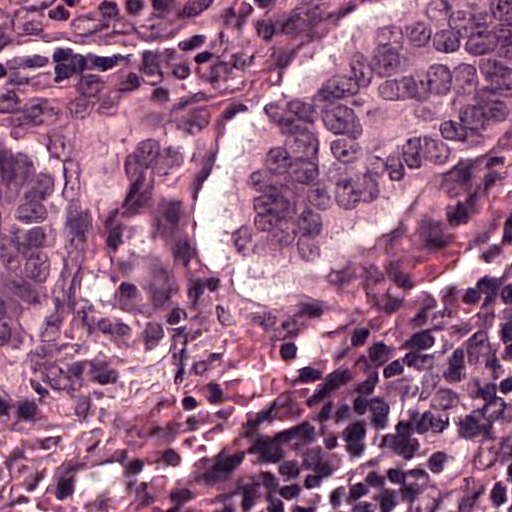
A 0.12-mm field of an H&E-stained sentinel lymph node from a breast-cancer patient (whole-slide image), shown at about 40×.
Outlines of two tumour regions, largest first (closed clockwise paths, crop pixels): region 1: (511, 0), (511, 125), (359, 196), (318, 237), (268, 261), (221, 255), (218, 124), (271, 40), (306, 8); region 2: (0, 102), (21, 102), (65, 127), (81, 162), (98, 255), (98, 305), (96, 321), (81, 337), (15, 362), (0, 373).
Tumour covers about 30% of the frame.